This is a crop of a whole-slide image: an H&E-stained breast-cancer sentinel lymph node section at roughly 2.5× magnification (the crop spans about 1.9 mm).
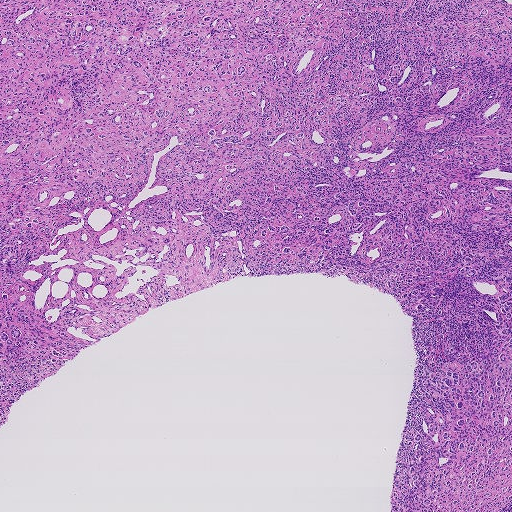
Tumour region outline (a closed clockwise path, crop pixels): (0, 0), (511, 0), (511, 511), (391, 511), (412, 317), (343, 275), (247, 276), (168, 302), (82, 348), (10, 405), (1, 426).
About 70% of this field is tumour.